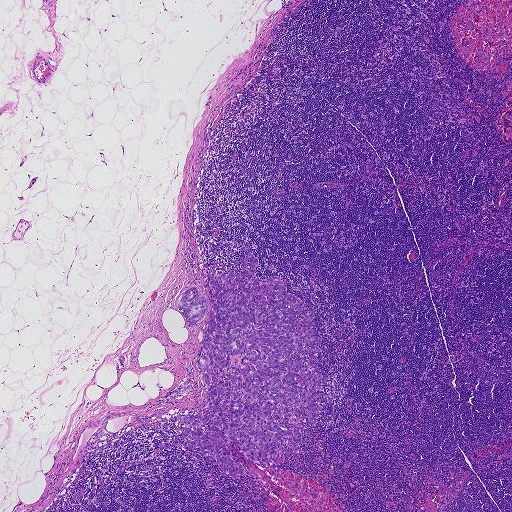
A 1.9-mm field of an H&E-stained sentinel lymph node from a breast-cancer patient (whole-slide image), shown at about 2.5×.
Two metastatic tumour regions, each outlined as a closed clockwise path in crop pixels (x, y), largest first: region 1: (248, 252), (264, 279), (287, 280), (301, 314), (314, 314), (325, 382), (311, 394), (325, 409), (313, 426), (300, 420), (300, 451), (276, 464), (225, 444), (257, 475), (234, 478), (187, 446), (178, 414), (206, 401), (195, 365), (205, 280), (235, 280); region 2: (191, 287), (197, 287), (207, 300), (205, 315), (200, 324), (192, 324), (179, 311), (178, 301).
About 10% of the image area is annotated as tumour.